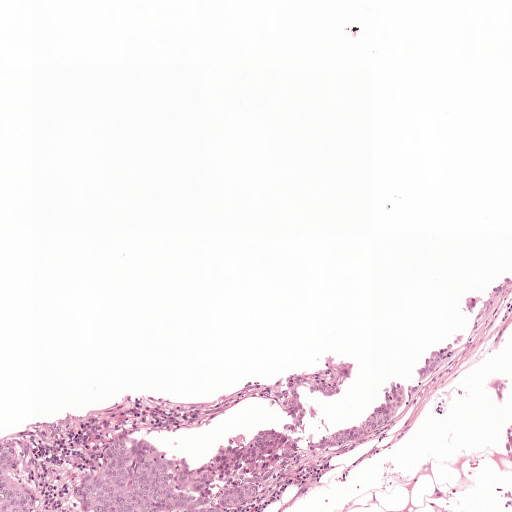
Lymph node section stained with H&E, from a whole-slide image of a breast-cancer sentinel node. Magnification about 5×, about 1 mm across the frame.
Boundaries of seven metastatic tumour regions, simplified and listed clockwise, largest first: region 1: (240, 427), (277, 429), (300, 445), (299, 462), (285, 466), (260, 487), (239, 511), (174, 511), (173, 508), (161, 511), (81, 511), (74, 505), (72, 487), (79, 470), (120, 434), (167, 446), (195, 467), (210, 448); region 2: (321, 351), (350, 354), (358, 364), (351, 385), (337, 400), (307, 390), (313, 412), (304, 433), (284, 432), (280, 412), (270, 384), (295, 371); region 3: (467, 332), (467, 346), (447, 366), (417, 387), (406, 400), (397, 416), (383, 427), (346, 449), (311, 452), (304, 444), (366, 416), (379, 388), (394, 378), (410, 383), (414, 373), (425, 358), (455, 335); region 4: (0, 427), (13, 434), (24, 449), (20, 468), (34, 481), (34, 501), (32, 511), (0, 511); region 5: (510, 378), (511, 383), (511, 388), (509, 398), (511, 406), (511, 455), (507, 449), (505, 437), (505, 424), (503, 412), (499, 401), (490, 392), (490, 380); region 6: (497, 284), (503, 289), (476, 313), (463, 313), (463, 300); region 7: (505, 484), (511, 484), (511, 511), (506, 511), (497, 501), (493, 490).
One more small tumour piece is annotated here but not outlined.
About 10% of the image area is annotated as tumour.